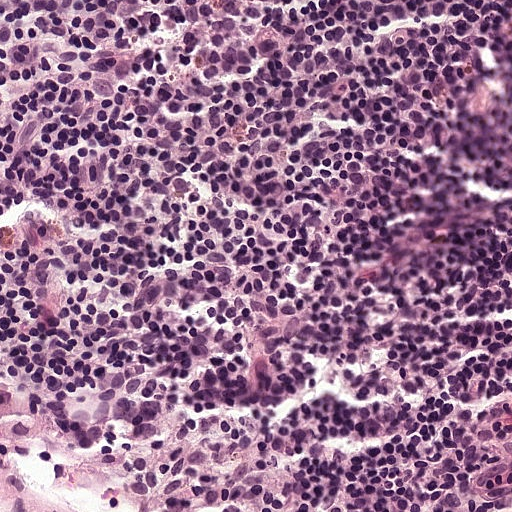
This is a crop of a whole-slide image: an H&E-stained breast-cancer sentinel lymph node section at roughly 20× magnification (the crop spans about 0.25 mm).